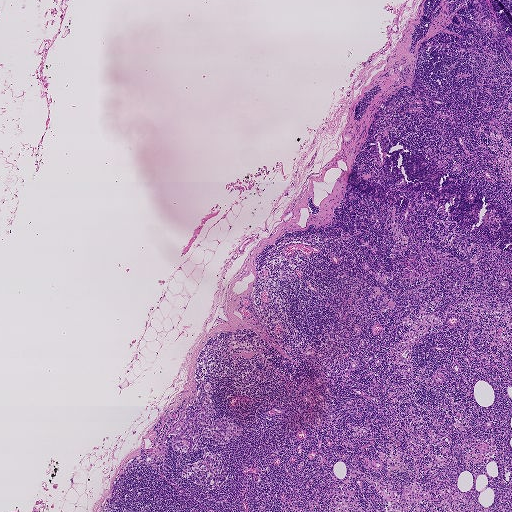
This is a crop of a whole-slide image: an H&E-stained breast-cancer sentinel lymph node section at roughly 2.5× magnification (the crop spans about 1.9 mm).
The outlined metastatic tumour's edge, as a closed clockwise path of 20 points: (206, 392), (215, 401), (213, 406), (219, 409), (211, 417), (232, 418), (242, 429), (241, 434), (238, 439), (231, 438), (222, 444), (202, 436), (197, 450), (187, 453), (174, 451), (172, 435), (178, 436), (183, 423), (201, 411), (196, 406).
The annotated tumour makes up under 5% of the crop.